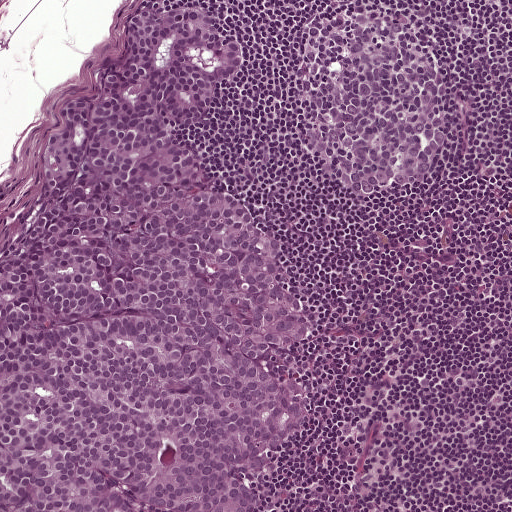
H&E-stained section of a sentinel lymph node (breast cancer), from a whole-slide image, viewed at about 10×: the field is about 0.5 mm across.
One metastatic tumour region; its boundary, reduced to 16 corners and listed clockwise: (190, 4), (244, 44), (234, 81), (214, 86), (208, 119), (179, 128), (276, 218), (312, 312), (308, 421), (280, 449), (266, 511), (0, 511), (0, 260), (48, 172), (57, 112), (145, 8).
About 45% of this field is tumour.